H&E-stained section of a sentinel lymph node (breast cancer), from a whole-slide image, viewed at about 5×: the field is about 0.93 mm across.
Question: 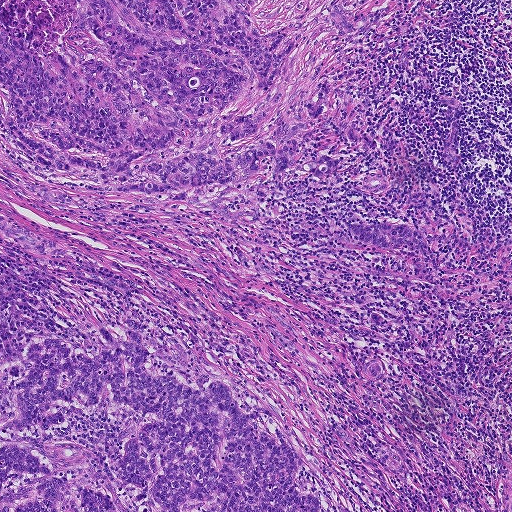
About how much of this crop is taken up by metastatic carcinoma?

Choices:
 (A) about 50% or more
 (B) none: no tumour is outlined
 (C) about 10% to 20%
 (D) about 25% to 45%
 (E) about 5% or less

Answer: (A) about 50% or more
About 50% of the field is tumour.
Outlines of two tumour regions, largest first (closed clockwise paths, crop pixels): region 1: (0, 0), (365, 0), (351, 31), (305, 50), (276, 109), (319, 77), (369, 67), (336, 91), (395, 140), (396, 159), (336, 144), (318, 149), (336, 159), (332, 178), (270, 171), (190, 191), (166, 218), (41, 225), (150, 288), (245, 376), (326, 482), (331, 511), (0, 511); region 2: (347, 222), (366, 224), (385, 222), (404, 225), (422, 233), (433, 250), (430, 259), (421, 260), (403, 253), (385, 251), (359, 240), (351, 234).